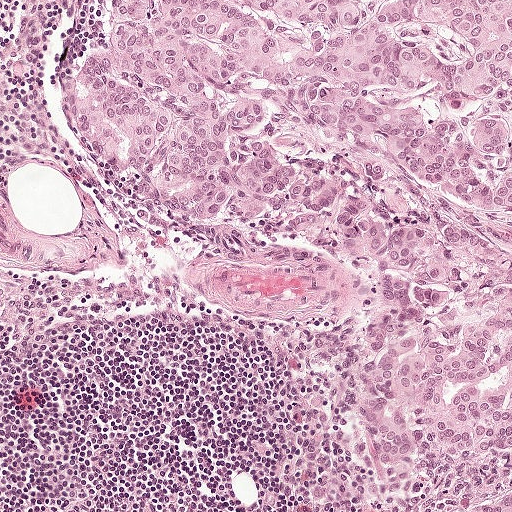
A 0.5-mm field of an H&E-stained sentinel lymph node from a breast-cancer patient (whole-slide image), shown at about 10×.
Question: Trace the edge of each tumour region in this crop, as (x, y) pixel points.
Answer: Tumour region outline (a closed clockwise path, crop pixels): (511, 0), (511, 511), (365, 511), (374, 455), (314, 350), (366, 324), (369, 272), (290, 240), (194, 235), (76, 148), (64, 105), (107, 40), (116, 2).
About 55% of the image area is annotated as tumour.